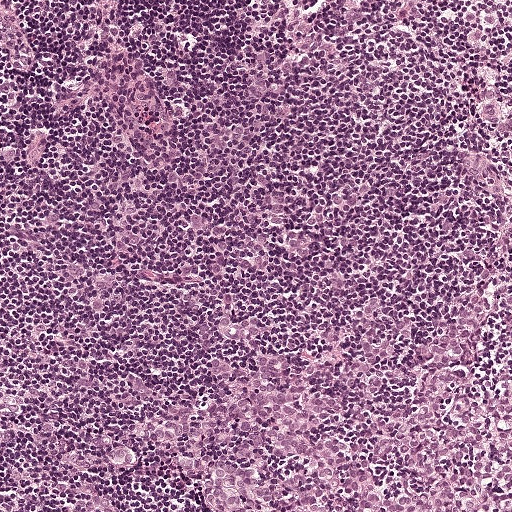
H&E-stained section of a sentinel lymph node (breast cancer), from a whole-slide image, viewed at about 10×: the field is about 0.5 mm across.
The outlined metastatic tumour's edge, as a closed clockwise path of 10 points: (510, 275), (511, 511), (180, 507), (151, 422), (157, 403), (203, 360), (227, 346), (292, 340), (381, 301), (446, 314).
About 25% of the image area is annotated as tumour.